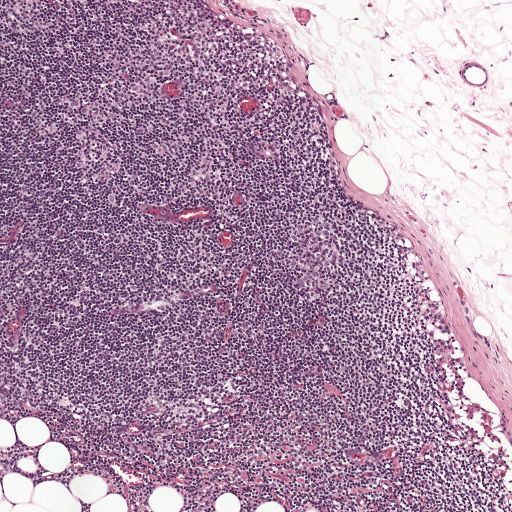
H&E-stained section of a sentinel lymph node (breast cancer), from a whole-slide image, viewed at about 5×: the field is about 1 mm across.
Tumour region outline (a closed clockwise path, crop pixels): (248, 140), (262, 140), (271, 143), (281, 149), (283, 158), (282, 164), (277, 164), (263, 162), (245, 147), (245, 142).
The annotated tumour makes up under 5% of the crop.